Question: 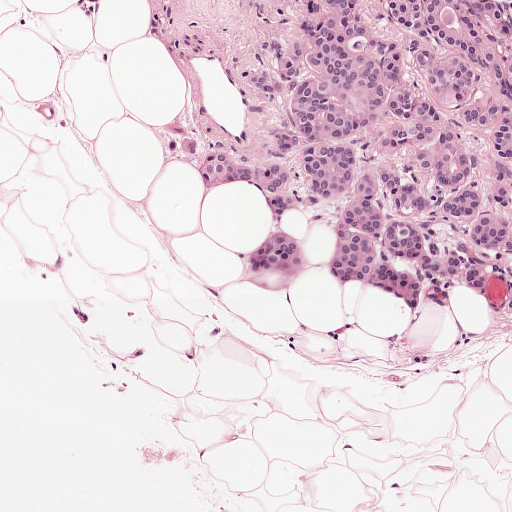
Lymph node section stained with H&E, from a whole-slide image of a breast-cancer sentinel node. Magnification about 10×, about 0.5 mm across the frame.
Estimate the proportion of this field that is metastatic tumour.

Choices:
 (A) about 5% or less
 (B) none: no tumour is outlined
 (C) about 10% to 20%
 (D) about 25% to 45%
 (E) about 50% or more

Answer: (C) about 10% to 20%
About 20% of the field is tumour.
Two metastatic tumour regions, each outlined as a closed clockwise path in crop pixels (x, y), largest first: region 1: (308, 0), (355, 0), (398, 40), (412, 90), (477, 152), (464, 187), (511, 227), (511, 255), (478, 252), (483, 286), (447, 278), (449, 306), (433, 279), (411, 316), (330, 276), (362, 176), (461, 189), (411, 147), (380, 153), (406, 118), (385, 105), (337, 144), (355, 170), (329, 198), (302, 174), (316, 145), (287, 153), (298, 275), (247, 260), (273, 193), (206, 193), (186, 155), (194, 137), (265, 160), (292, 100), (246, 74), (274, 38), (311, 70); region 2: (385, 0), (489, 0), (501, 6), (511, 22), (511, 204), (499, 208), (492, 198), (498, 163), (489, 148), (491, 130), (466, 126), (433, 97), (409, 49), (406, 32).